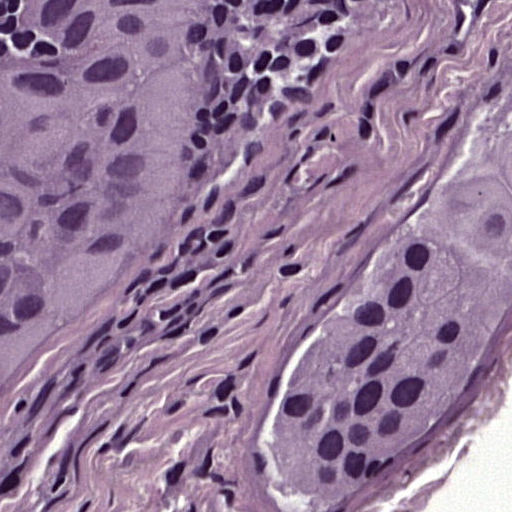
H&E-stained section of a sentinel lymph node (breast cancer), from a whole-slide image, viewed at about 40×: the field is about 0.12 mm across.
Outlines of two tumour regions, largest first (closed clockwise paths, crop pixels): region 1: (0, 0), (224, 0), (216, 131), (184, 220), (145, 303), (0, 452); region 2: (511, 90), (511, 284), (489, 383), (424, 446), (347, 497), (256, 475), (265, 385), (320, 310), (390, 251), (449, 181).
About 45% of this field is tumour.